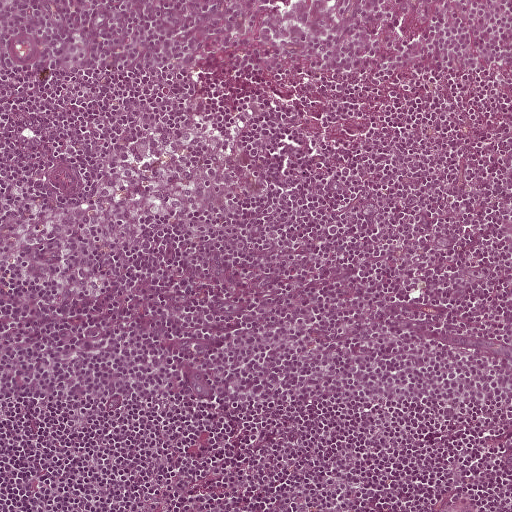
This is a crop of a whole-slide image: an H&E-stained breast-cancer sentinel lymph node section at roughly 10× magnification (the crop spans about 0.5 mm).